H&E-stained section of a sentinel lymph node (breast cancer), from a whole-slide image, viewed at about 5×: the field is about 0.93 mm across.
Question: 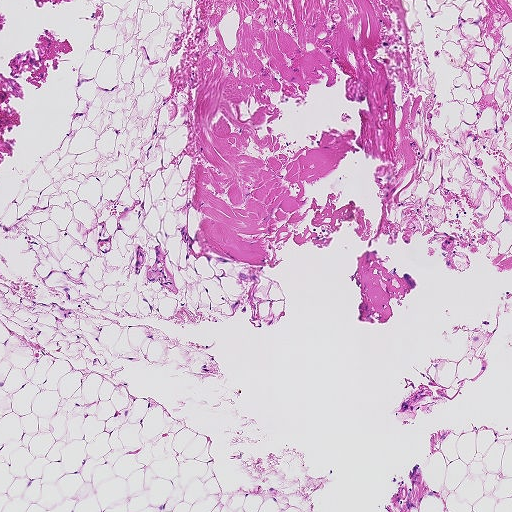
What fraction of the image area is metastatic tumour?

Choices:
 (A) about 5% or less
 (B) about 50% or more
 (C) about 25% to 45%
 (D) none: no tumour is outlined
 (E) about 10% to 20%

Answer: (D) none: no tumour is outlined
No metastatic tumour is outlined in this field.